H&E-stained section of a sentinel lymph node (breast cancer), from a whole-slide image, viewed at about 5×: the field is about 0.93 mm across.
Image:
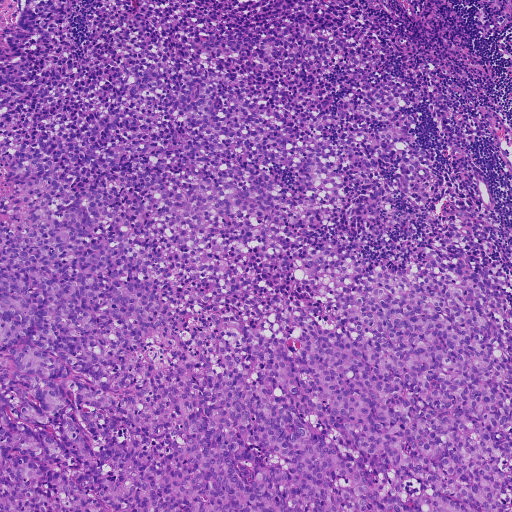
Question:
Describe where the metastatic carcinoma lies in this crop.
Answer:
Tumour region outline (a closed clockwise path, crop pixels): (24, 0), (81, 0), (80, 45), (96, 0), (357, 0), (377, 82), (418, 87), (402, 111), (446, 191), (432, 212), (397, 190), (387, 243), (357, 200), (302, 257), (333, 243), (401, 269), (460, 208), (508, 257), (511, 511), (0, 511), (0, 34).
Tumour covers about 90% of the frame.